Question: 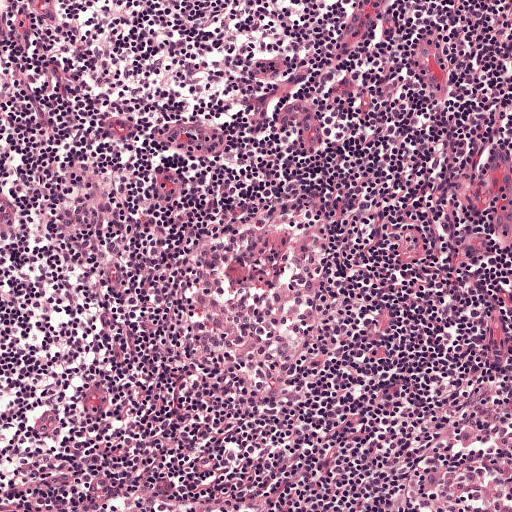
At roughly what magnification is this field shown?

Choices:
 (A) about 20×
 (B) about 40×
 (C) about 2.5×
 (D) about 10×
 (E) about 5×

Answer: (D) about 10×
This is a crop of a whole-slide image: an H&E-stained breast-cancer sentinel lymph node section at roughly 10× magnification (the crop spans about 0.5 mm).